A 0.46-mm field of an H&E-stained sentinel lymph node from a breast-cancer patient (whole-slide image), shown at about 10×.
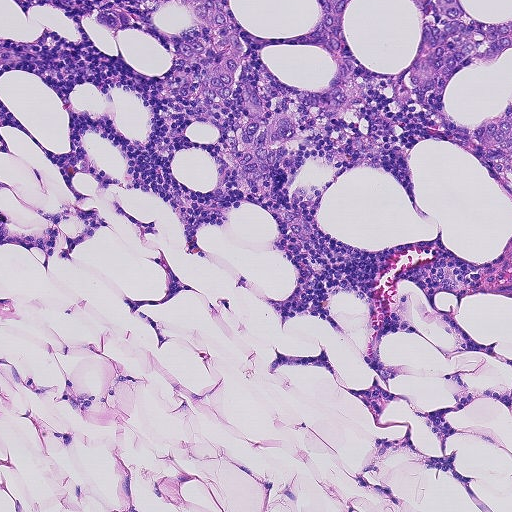
Metastatic tumour outline, simplified to 21 points and listed clockwise in crop pixels (x, y): (13, 0), (511, 0), (511, 192), (418, 104), (402, 110), (374, 83), (359, 112), (297, 151), (288, 198), (313, 229), (297, 243), (226, 185), (208, 122), (160, 107), (154, 92), (173, 65), (154, 36), (123, 27), (112, 36), (54, 8), (25, 11).
Tumour covers about 20% of the frame.